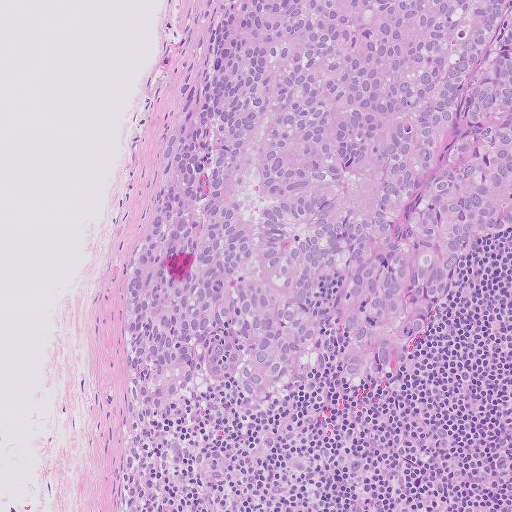
A 0.51-mm field of an H&E-stained sentinel lymph node from a breast-cancer patient (whole-slide image), shown at about 10×.
Tumour region outline (a closed clockwise path, crop pixels): (511, 0), (511, 236), (471, 263), (388, 382), (348, 388), (334, 374), (314, 374), (260, 404), (242, 395), (249, 355), (223, 326), (172, 404), (136, 416), (123, 376), (127, 274), (184, 113), (180, 73), (222, 2).
About 50% of the image area is annotated as tumour.